H&E-stained section of a sentinel lymph node (breast cancer), from a whole-slide image, viewed at about 20×: the field is about 0.23 mm across.
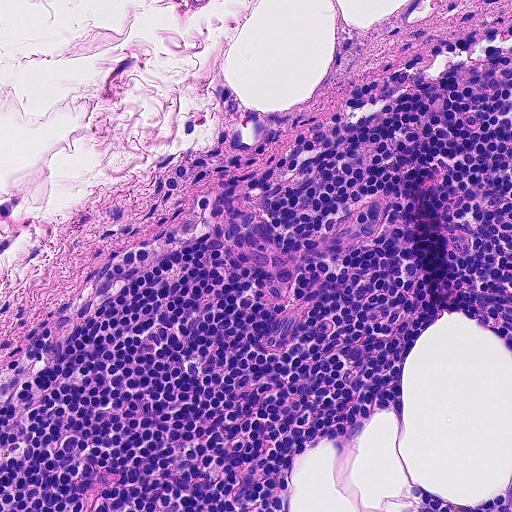
Question: Is there metastatic carcinoma in this field?
Answer: No, this field holds no outlined metastasis.